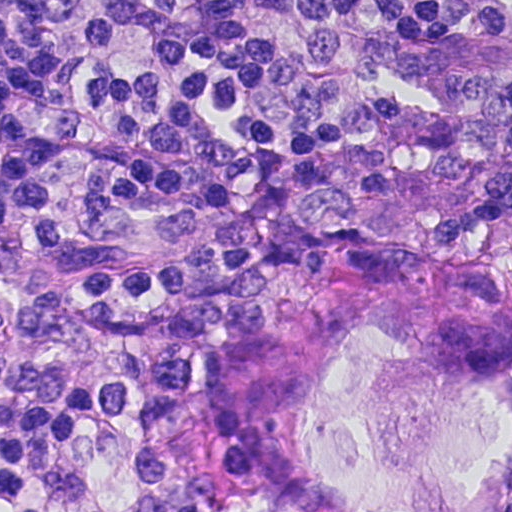
A 0.12-mm field of an H&E-stained sentinel lymph node from a breast-cancer patient (whole-slide image), shown at about 40×.
Tumour region outline (a closed clockwise path, crop pixels): (373, 252), (482, 268), (511, 284), (511, 485), (484, 511), (318, 511), (269, 463), (241, 414), (247, 354), (274, 306).
About 25% of this field is tumour.